Image:
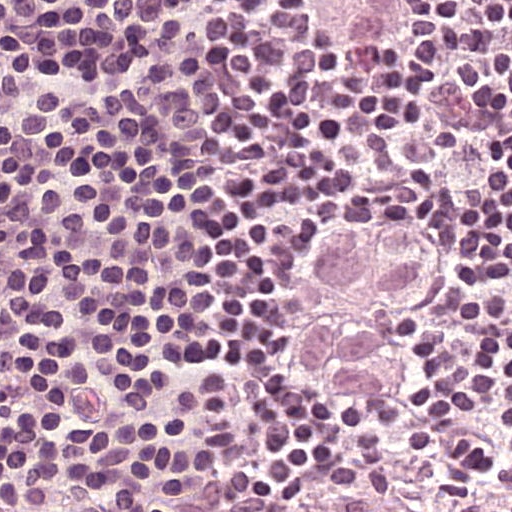
This is a crop of a whole-slide image: an H&E-stained breast-cancer sentinel lymph node section at roughly 40× magnification (the crop spans about 0.12 mm).
Question:
Which parts of this field are metastatic tumour? Answer with the outline of each region, in pixels.
Answer:
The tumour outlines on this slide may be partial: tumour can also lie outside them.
The outlined metastatic tumour's edge, as a closed clockwise path of 15 points: (378, 237), (433, 248), (437, 265), (435, 313), (424, 336), (405, 353), (405, 412), (388, 431), (355, 445), (331, 441), (273, 410), (266, 387), (266, 341), (283, 305), (304, 274).
About 10% of the image area is annotated as tumour.